A 2.0-mm field of an H&E-stained sentinel lymph node from a breast-cancer patient (whole-slide image), shown at about 2.5×.
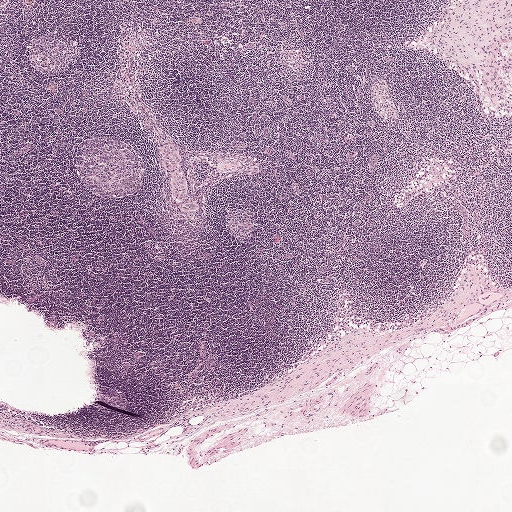
This field holds annotated metastatic tumour.
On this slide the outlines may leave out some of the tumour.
Tumour region outline (a closed clockwise path, crop pixels): (170, 143), (179, 151), (182, 161), (179, 172), (184, 174), (188, 186), (186, 199), (183, 202), (191, 201), (199, 204), (198, 208), (194, 210), (181, 209), (172, 198), (170, 183), (161, 156), (161, 148), (164, 144).
The annotated tumour makes up under 5% of the crop.